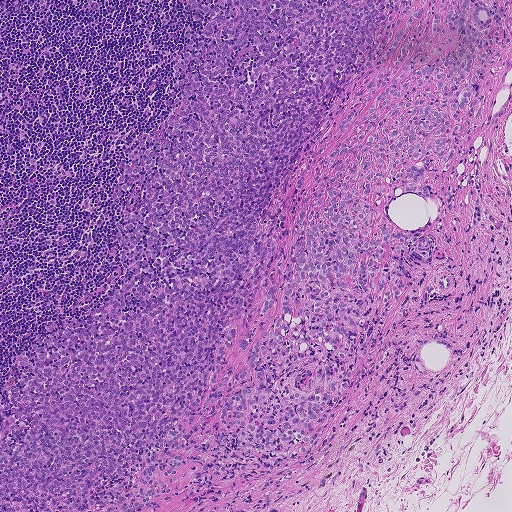
Lymph node section stained with H&E, from a whole-slide image of a breast-cancer sentinel node. Magnification about 5×, about 0.93 mm across the frame.
Boundaries of two metastatic tumour regions, simplified and listed clockwise, largest first: region 1: (183, 0), (511, 0), (478, 116), (426, 179), (443, 205), (389, 203), (432, 246), (373, 306), (356, 388), (294, 462), (189, 460), (145, 509), (0, 511), (0, 395), (47, 324), (140, 273), (114, 233), (132, 186), (112, 201), (126, 147), (176, 104), (182, 33), (210, 16); region 2: (439, 273), (451, 279), (451, 287), (447, 290), (434, 290), (427, 294), (425, 290), (428, 282).
About 60% of this field is tumour.